H&E-stained section of a sentinel lymph node (breast cancer), from a whole-slide image, viewed at about 10×: the field is about 0.46 mm across.
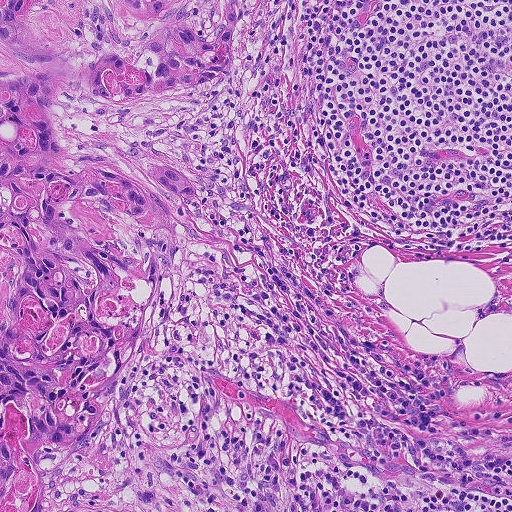
Tumour region outline (a closed clockwise path, crop pixels): (0, 0), (251, 0), (235, 36), (237, 73), (142, 104), (125, 122), (200, 191), (174, 200), (194, 215), (188, 239), (106, 390), (99, 438), (42, 478), (43, 502), (0, 511).
The annotated tumour makes up about 30% of the crop.